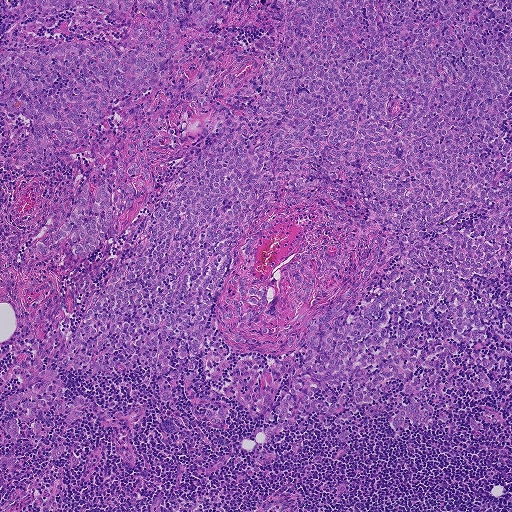
A 0.93-mm field of an H&E-stained sentinel lymph node from a breast-cancer patient (whole-slide image), shown at about 5×.
Two metastatic tumour regions, each outlined as a closed clockwise path in crop pixels (x, y), largest first: region 1: (23, 0), (511, 0), (511, 276), (467, 286), (511, 290), (483, 353), (511, 383), (475, 366), (500, 383), (474, 399), (451, 358), (423, 402), (452, 419), (393, 435), (390, 379), (335, 458), (333, 414), (252, 437), (223, 388), (262, 354), (219, 337), (222, 380), (201, 348), (192, 379), (191, 334), (160, 374), (59, 368), (85, 411), (0, 443), (182, 158), (114, 238), (40, 254), (93, 157), (14, 165), (0, 53), (14, 28), (121, 50), (123, 23); region 2: (218, 407), (222, 408), (225, 411), (226, 419), (225, 423), (221, 425), (212, 424), (209, 420), (205, 413), (208, 409), (215, 414), (217, 411).
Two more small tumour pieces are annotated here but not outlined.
The annotated tumour makes up about 70% of the crop.